Question: 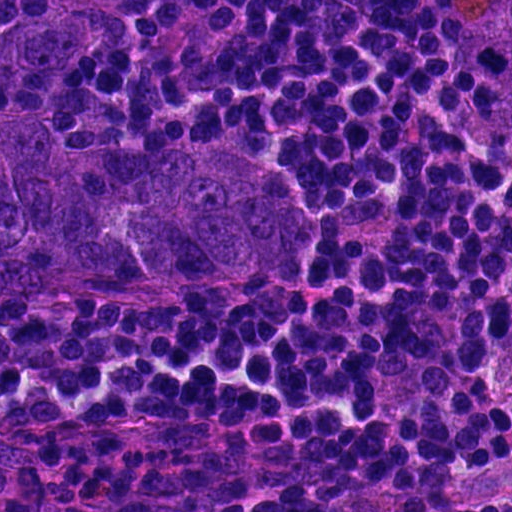
Which magnification is this H&E lymph node field most likely shown at?

Choices:
 (A) about 10×
 (B) about 2.5×
 (C) about 40×
 (D) about 5×
 (E) about 20×

Answer: (C) about 40×
This is a crop of a whole-slide image: an H&E-stained breast-cancer sentinel lymph node section at roughly 40× magnification (the crop spans about 0.12 mm).
Outlines of three tumour regions, largest first (closed clockwise paths, crop pixels): region 1: (0, 105), (27, 105), (67, 144), (232, 155), (283, 179), (317, 227), (297, 281), (133, 302), (0, 296); region 2: (0, 0), (180, 0), (95, 59), (40, 78), (0, 78); region 3: (457, 0), (511, 0), (511, 144), (474, 137), (441, 87), (443, 34).
About 25% of the image area is annotated as tumour.